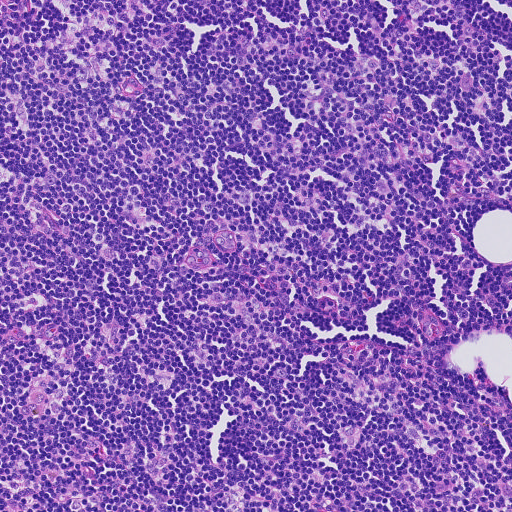
A 0.46-mm field of an H&E-stained sentinel lymph node from a breast-cancer patient (whole-slide image), shown at about 10×.